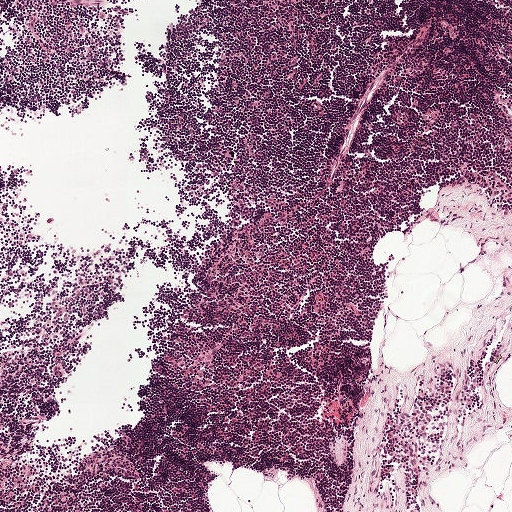
H&E-stained section of a sentinel lymph node (breast cancer), from a whole-slide image, viewed at about 5×: the field is about 1 mm across.
Question: Does this lymph node field contain metastatic tumour?
Answer: No. No metastatic tumour is outlined in this field.